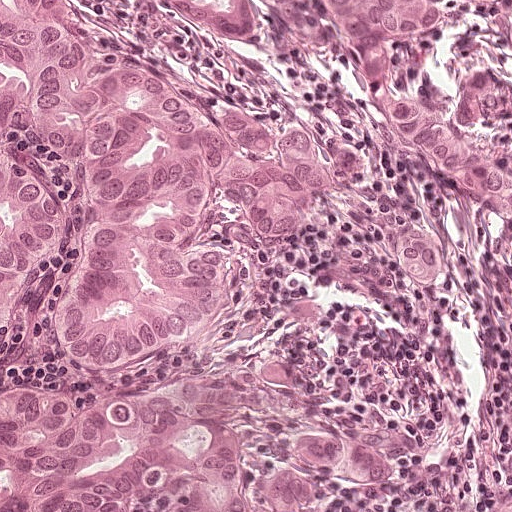
This is a crop of a whole-slide image: an H&E-stained breast-cancer sentinel lymph node section at roughly 20× magnification (the crop spans about 0.25 mm).
Question: Does this lymph node field contain metastatic tumour?
Answer: Yes.
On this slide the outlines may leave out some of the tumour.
Tumour region outline (a closed clockwise path, crop pixels): (0, 0), (73, 0), (96, 42), (318, 140), (324, 194), (306, 232), (265, 245), (210, 198), (199, 236), (222, 240), (216, 294), (154, 358), (92, 361), (65, 360), (48, 342), (85, 290), (88, 180), (24, 132), (20, 154), (66, 200), (68, 224), (0, 334).
About 25% of the image area is annotated as tumour.

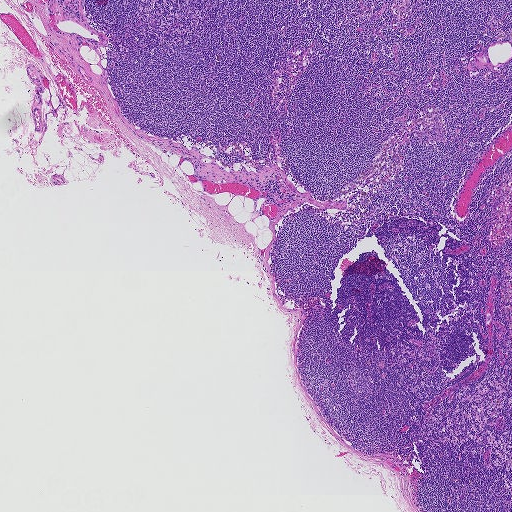
A 1.9-mm field of an H&E-stained sentinel lymph node from a breast-cancer patient (whole-slide image), shown at about 2.5×.
Question: Does this lymph node field contain metastatic tumour?
Answer: No: no metastatic tumour is outlined anywhere in this field.

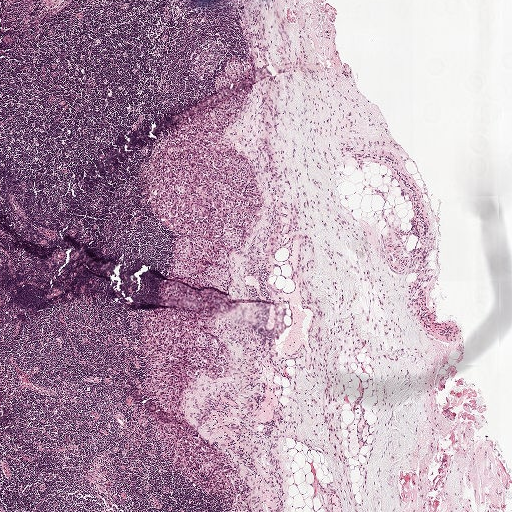
A 2.0-mm field of an H&E-stained sentinel lymph node from a breast-cancer patient (whole-slide image), shown at about 2.5×.
Question: Does this lymph node field contain metastatic tumour?
Answer: Yes.
Boundaries of four metastatic tumour regions, simplified and listed clockwise, largest first: region 1: (251, 87), (248, 106), (222, 137), (220, 145), (248, 157), (260, 185), (261, 206), (256, 228), (242, 246), (228, 253), (227, 292), (184, 283), (172, 275), (176, 234), (155, 216), (146, 188), (151, 157), (162, 150), (174, 127); region 2: (152, 309), (188, 311), (204, 317), (209, 332), (224, 343), (229, 362), (222, 379), (211, 379), (201, 374), (186, 387), (182, 394), (185, 417), (182, 421), (148, 389), (142, 316); region 3: (161, 420), (179, 428), (182, 427), (181, 423), (187, 424), (236, 464), (247, 486), (252, 511), (236, 511), (233, 488), (210, 494), (199, 490), (190, 479), (180, 471), (157, 427); region 4: (236, 56), (239, 58), (244, 68), (243, 75), (239, 80), (231, 82), (221, 90), (215, 91), (217, 78), (222, 73), (223, 65).
The annotated tumour makes up about 10% of the crop.

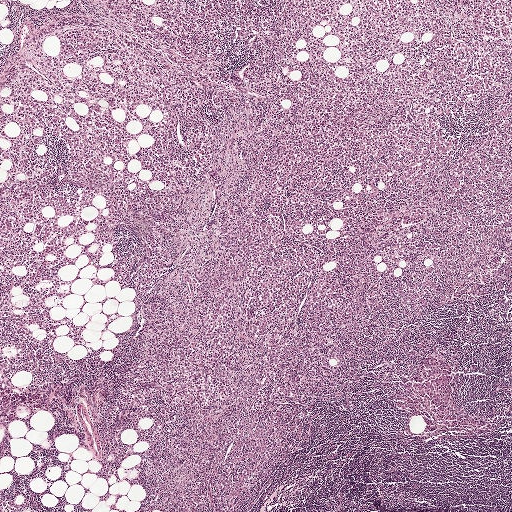
H&E-stained section of a sentinel lymph node (breast cancer), from a whole-slide image, viewed at about 2.5×: the field is about 2.0 mm across.
Question: Does this lymph node field contain metastatic tumour?
Answer: Yes.
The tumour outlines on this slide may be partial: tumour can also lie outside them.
Boundaries of four metastatic tumour regions, simplified and listed clockwise, largest first: region 1: (447, 39), (491, 43), (510, 54), (511, 67), (474, 114), (439, 121), (455, 139), (430, 185), (397, 205), (385, 182), (358, 181), (356, 167), (349, 165), (340, 173), (332, 201), (314, 213), (268, 193), (268, 149), (297, 112), (351, 77), (394, 68), (414, 48); region 2: (259, 262), (258, 278), (236, 303), (241, 359), (236, 386), (224, 405), (203, 418), (169, 419), (154, 412), (119, 413), (120, 396), (134, 359), (159, 318), (226, 285), (245, 264); region 3: (466, 223), (498, 225), (505, 231), (505, 239), (473, 279), (430, 302), (397, 330), (370, 344), (375, 326), (393, 304), (396, 291), (409, 273), (417, 249), (429, 242), (451, 239); region 4: (343, 0), (335, 5), (325, 16), (315, 22), (306, 35), (285, 40), (279, 39), (275, 35), (276, 1).
The annotated tumour makes up about 15% of the crop.